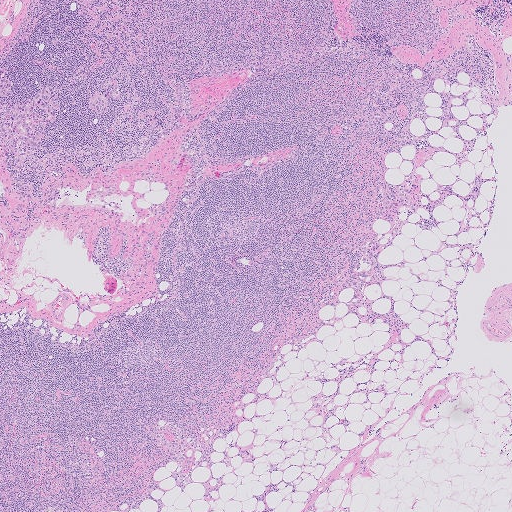
H&E-stained section of a sentinel lymph node (breast cancer), from a whole-slide image, viewed at about 2.5×: the field is about 2.0 mm across.
Boundaries of four metastatic tumour regions, simplified and listed clockwise, largest first: region 1: (44, 85), (50, 85), (56, 92), (59, 104), (53, 122), (44, 128), (37, 126), (37, 129), (44, 132), (41, 149), (35, 150), (21, 146), (13, 151), (10, 149), (7, 158), (3, 157), (0, 150), (8, 146), (0, 132), (0, 123), (10, 121), (10, 108), (14, 103), (31, 98); region 2: (104, 91), (107, 101), (105, 114), (98, 115), (88, 107), (87, 104), (93, 94); region 3: (0, 67), (6, 67), (8, 69), (5, 75), (11, 79), (11, 86), (6, 95), (0, 97); region 4: (118, 82), (121, 93), (121, 97), (120, 100), (116, 101), (110, 99), (108, 95), (110, 88), (112, 85), (115, 83).
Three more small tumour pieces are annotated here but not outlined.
Under 5% of this field is tumour.